Image:
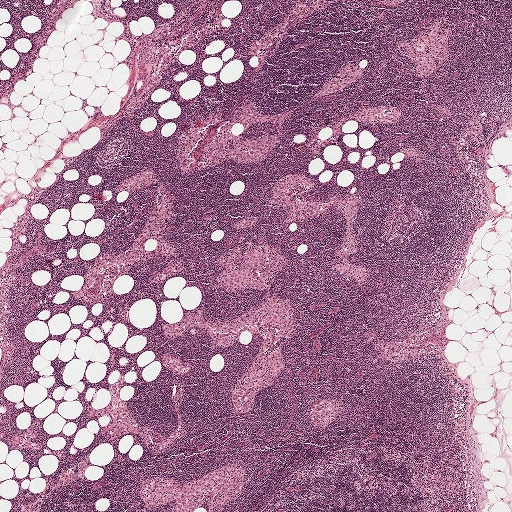
H&E-stained section of a sentinel lymph node (breast cancer), from a whole-slide image, viewed at about 2.5×: the field is about 2.0 mm across.
Question:
Is there metastatic carcinoma in this field?
Answer:
No, this field holds no outlined metastasis.